Question: 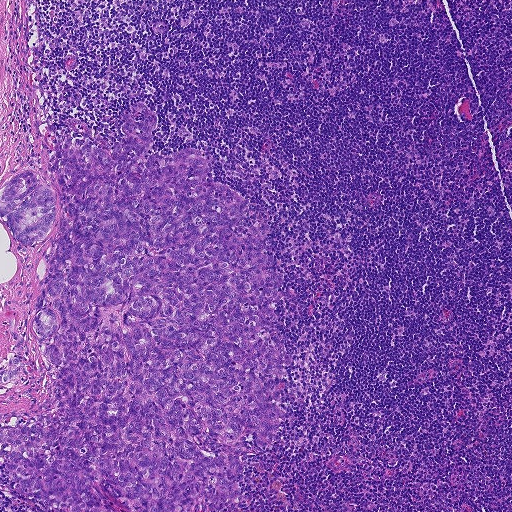
This is a crop of a whole-slide image: an H&E-stained breast-cancer sentinel lymph node section at roughly 5× magnification (the crop spans about 0.93 mm).
Estimate the proportion of this field that is metastatic tumour.

Choices:
 (A) about 25% to 45%
 (B) about 5% or less
 (C) about 50% or more
 (D) none: no tumour is outlined
 (E) about 10% to 20%

Answer: (A) about 25% to 45%
About 30% of the field is tumour.
Outlines of two tumour regions, largest first (closed clockwise paths, crop pixels): region 1: (138, 102), (168, 155), (215, 158), (254, 206), (242, 225), (269, 224), (292, 362), (263, 384), (292, 415), (273, 447), (252, 432), (228, 453), (242, 500), (132, 511), (94, 484), (115, 511), (58, 511), (0, 456), (2, 417), (54, 395), (32, 327), (61, 210), (47, 165), (111, 157); region 2: (22, 171), (35, 172), (42, 183), (52, 190), (55, 196), (56, 209), (52, 228), (41, 245), (25, 246), (14, 238), (0, 219), (0, 192), (8, 182).